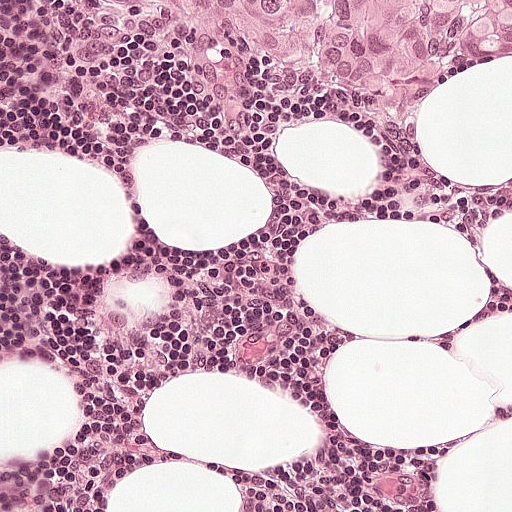
H&E-stained section of a sentinel lymph node (breast cancer), from a whole-slide image, viewed at about 20×: the field is about 0.25 mm across.
This field holds annotated metastatic tumour.
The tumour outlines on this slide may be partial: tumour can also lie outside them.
Tumour region outline (a closed clockwise path, crop pixels): (511, 0), (511, 78), (467, 101), (412, 86), (335, 94), (238, 90), (151, 60), (106, 4).
The annotated tumour makes up about 15% of the crop.